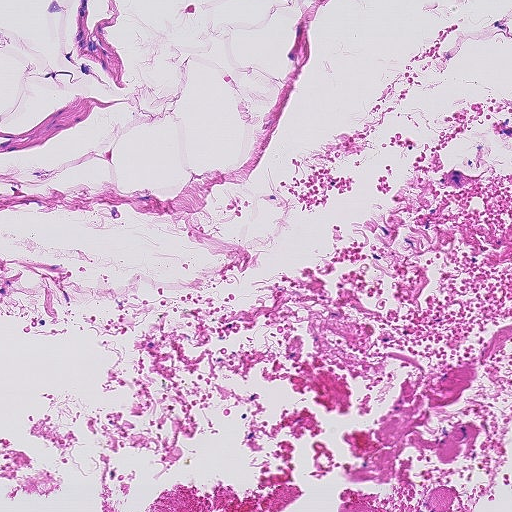
This is a crop of a whole-slide image: an H&E-stained breast-cancer sentinel lymph node section at roughly 10× magnification (the crop spans about 0.46 mm).
Question: Is there metastatic carcinoma in this field?
Answer: No: no metastatic tumour is outlined anywhere in this field.